Lymph node section stained with H&E, from a whole-slide image of a breast-cancer sentinel node. Magnification about 5×, about 0.93 mm across the frame.
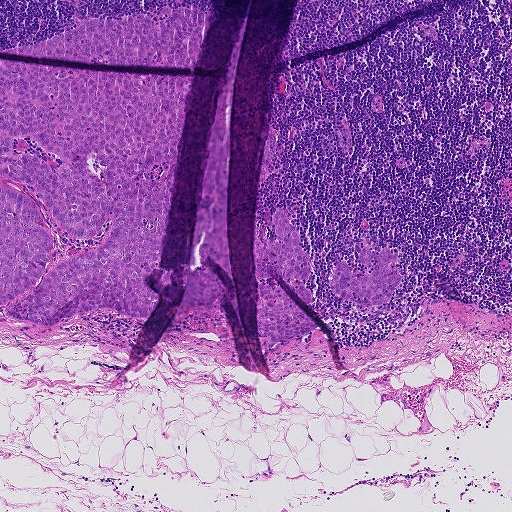
Four metastatic tumour regions, each outlined as a closed clockwise path in crop pixels (x, y), largest first: region 1: (0, 61), (190, 78), (157, 262), (142, 280), (156, 304), (145, 316), (102, 308), (45, 321), (4, 314), (42, 276), (2, 304), (0, 186), (40, 213), (54, 243), (46, 266), (101, 245), (111, 220), (88, 238), (72, 237), (32, 186), (0, 177); region 2: (180, 8), (209, 12), (193, 67), (37, 57), (5, 51), (47, 39), (93, 18), (109, 20), (137, 14), (160, 21); region 3: (282, 206), (299, 232), (310, 263), (307, 279), (296, 282), (310, 291), (317, 312), (282, 269), (265, 265), (265, 271), (317, 326), (293, 341), (276, 342), (268, 340), (259, 327), (254, 278), (255, 222), (256, 224), (264, 224), (269, 240), (278, 241), (273, 235), (272, 218), (274, 209); region 4: (364, 246), (377, 253), (383, 248), (391, 248), (398, 258), (391, 262), (390, 266), (401, 276), (400, 283), (394, 288), (387, 303), (365, 305), (350, 303), (332, 294), (329, 287), (330, 279), (340, 258), (352, 268), (354, 276), (369, 275), (376, 260), (370, 266), (362, 265), (357, 259).
About 20% of the image area is annotated as tumour.